Lymph node section stained with H&E, from a whole-slide image of a breast-cancer sentinel node. Magnification about 10×, about 0.46 mm across the frame.
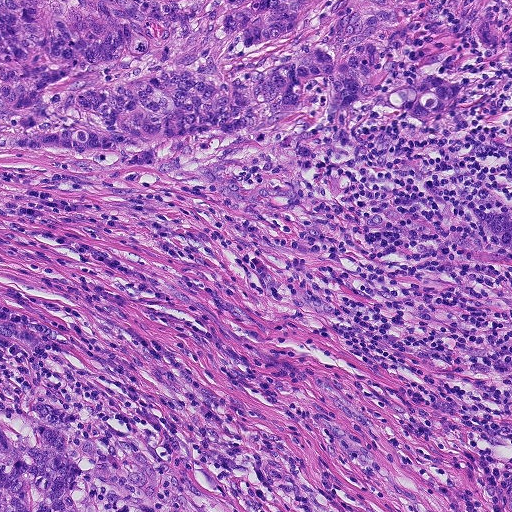
Question: Which parts of this field are metastatic tumour? Answer with the outline of each region, in pixels.
Answer: Outlines of three tumour regions, largest first (closed clockwise paths, crop pixels): region 1: (0, 0), (511, 0), (511, 61), (454, 52), (418, 62), (456, 84), (459, 105), (446, 122), (324, 107), (163, 147), (134, 196), (0, 213); region 2: (0, 301), (44, 329), (84, 340), (151, 418), (267, 511), (0, 511); region 3: (476, 208), (511, 212), (511, 250), (486, 233), (476, 216).
Tumour covers about 40% of the frame.